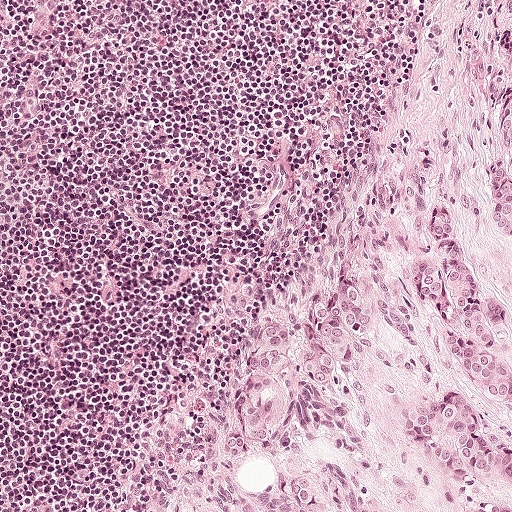
Lymph node section stained with H&E, from a whole-slide image of a breast-cancer sentinel node. Magnification about 10×, about 0.5 mm across the frame.
Question: Outline the metastatic carcinoma in this image, as closed paths of (x, y) pixel coordinates.
Answer: Metastatic tumour outline, simplified to 7 points and listed clockwise in crop pixels (x, y): (511, 26), (511, 511), (136, 511), (197, 412), (268, 342), (405, 63), (434, 43).
About 40% of the image area is annotated as tumour.